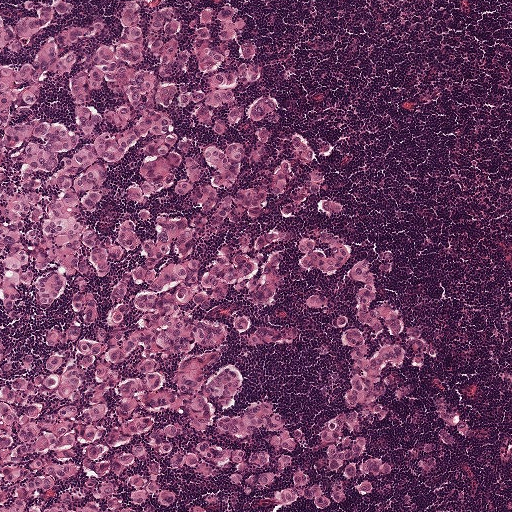
Lymph node section stained with H&E, from a whole-slide image of a breast-cancer sentinel node. Magnification about 5×, about 1 mm across the frame.
Outlines of two tumour regions, largest first (closed clockwise paths, crop pixels): region 1: (12, 0), (103, 44), (229, 1), (232, 100), (277, 100), (238, 185), (330, 144), (336, 215), (280, 213), (296, 172), (195, 249), (353, 248), (205, 316), (295, 333), (228, 330), (230, 414), (328, 481), (303, 299), (366, 331), (366, 258), (437, 354), (392, 373), (463, 414), (420, 469), (434, 411), (386, 392), (388, 472), (324, 511), (163, 471), (168, 511), (0, 511); region 2: (381, 249), (389, 250), (391, 254), (391, 260), (387, 271), (381, 271), (377, 269), (377, 256), (378, 251).
The annotated tumour makes up about 55% of the crop.